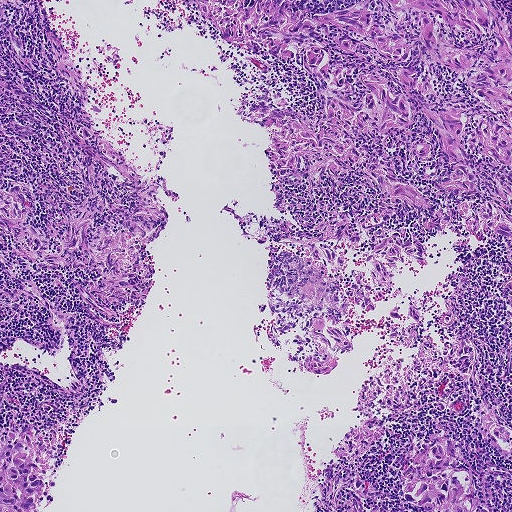
This is a crop of a whole-slide image: an H&E-stained breast-cancer sentinel lymph node section at roughly 5× magnification (the crop spans about 0.93 mm).
Outlines of eight tumour regions, largest first (closed clockwise paths, crop pixels): region 1: (511, 0), (511, 295), (499, 235), (448, 228), (393, 269), (381, 256), (364, 262), (366, 242), (331, 239), (345, 292), (381, 260), (393, 285), (370, 295), (378, 310), (344, 312), (353, 344), (331, 372), (289, 364), (305, 317), (281, 350), (265, 338), (254, 242), (368, 212), (378, 190), (326, 169), (317, 187), (273, 186), (261, 151), (280, 129), (241, 116), (325, 113), (314, 77), (184, 4); region 2: (77, 127), (150, 178), (169, 213), (146, 250), (154, 270), (144, 301), (109, 305), (118, 323), (97, 318), (82, 302), (83, 281), (101, 273), (35, 264), (16, 252), (13, 230), (0, 234), (0, 183), (31, 188), (36, 207), (23, 220), (38, 231), (63, 215), (66, 201), (76, 205), (81, 196), (83, 154), (94, 155), (90, 161), (103, 191), (94, 223), (118, 228), (125, 196), (103, 157), (76, 137); region 3: (432, 435), (442, 435), (454, 440), (457, 450), (456, 462), (470, 466), (485, 507), (489, 511), (434, 511), (435, 510), (410, 506), (398, 487), (402, 466), (423, 441); region 4: (27, 433), (34, 446), (35, 461), (42, 467), (46, 483), (43, 498), (34, 511), (0, 511), (0, 437), (4, 434); region 5: (0, 248), (13, 262), (24, 280), (34, 283), (43, 289), (57, 306), (66, 311), (77, 312), (76, 318), (70, 327), (61, 333), (52, 328), (43, 307), (17, 285), (4, 266), (0, 264); region 6: (0, 0), (21, 0), (33, 15), (4, 3), (2, 15), (30, 56), (37, 73), (22, 71), (1, 56); region 7: (488, 404), (498, 421), (511, 428), (511, 458), (500, 455), (481, 438), (478, 432), (481, 407); region 8: (0, 74), (3, 79), (10, 85), (43, 109), (31, 105), (0, 85).
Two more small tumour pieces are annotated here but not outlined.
About 35% of this field is tumour.